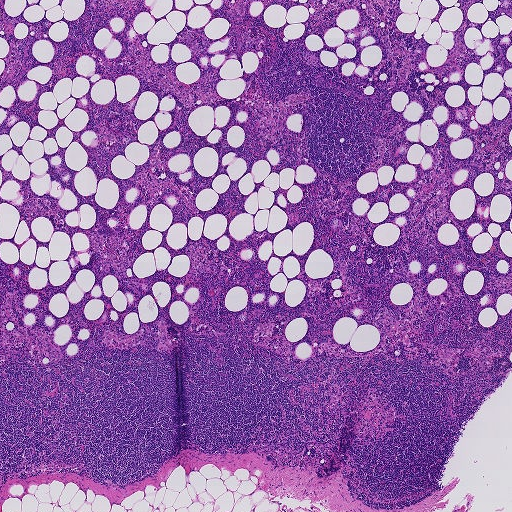
A 1.9-mm field of an H&E-stained sentinel lymph node from a breast-cancer patient (whole-slide image), shown at about 2.5×.